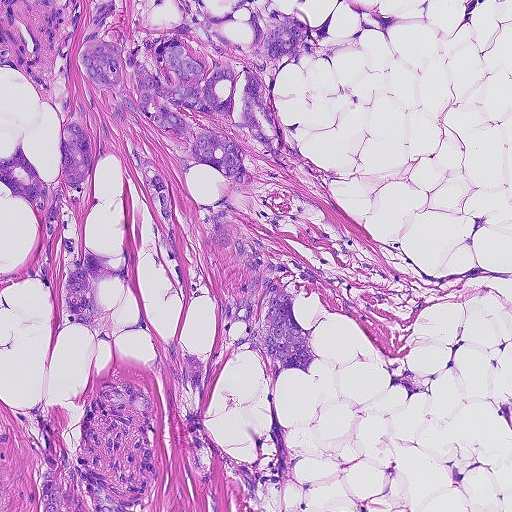
H&E-stained section of a sentinel lymph node (breast cancer), from a whole-slide image, viewed at about 10×: the field is about 0.46 mm across.
One annotated tumour region covers about 20% of the frame and lies mostly in its left half.
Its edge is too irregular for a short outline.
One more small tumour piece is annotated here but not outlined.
About 20% of this field is tumour.